Question: 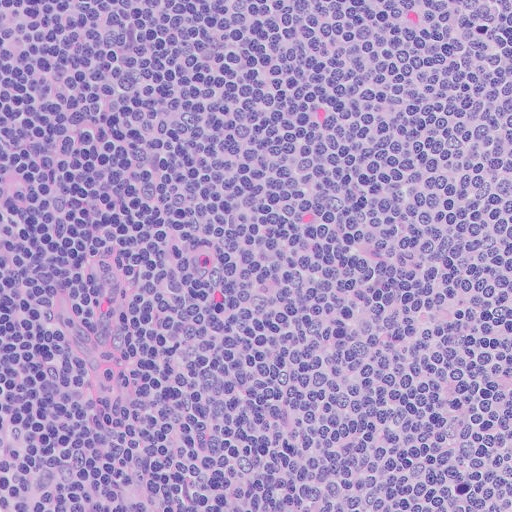
At roughly what magnification is this field shown?

Choices:
 (A) about 10×
 (B) about 40×
 (C) about 20×
 (D) about 5×
 (E) about 2.5×

Answer: (C) about 20×
Lymph node section stained with H&E, from a whole-slide image of a breast-cancer sentinel node. Magnification about 20×, about 0.26 mm across the frame.